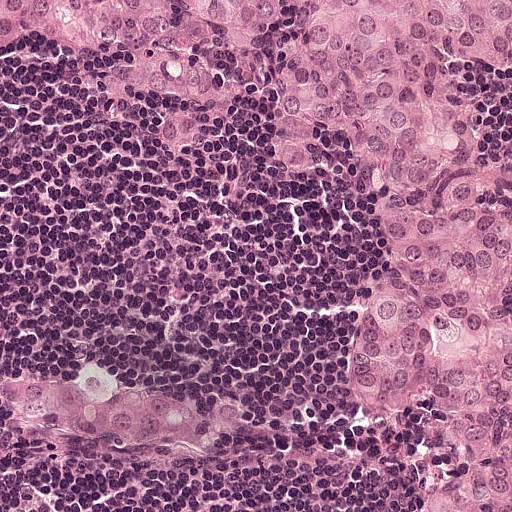
A 0.25-mm field of an H&E-stained sentinel lymph node from a breast-cancer patient (whole-slide image), shown at about 20×.
Outlines of two tumour regions, largest first (closed clockwise paths, crop pixels): region 1: (0, 0), (300, 0), (297, 21), (328, 2), (511, 0), (511, 90), (478, 88), (458, 129), (511, 190), (511, 511), (411, 511), (377, 425), (338, 374), (376, 256), (356, 171), (298, 176), (256, 104), (218, 148), (181, 154), (76, 68), (17, 57), (0, 65); region 2: (20, 352), (59, 352), (188, 393), (209, 415), (213, 446), (209, 456), (189, 461), (140, 461), (45, 436), (0, 440), (0, 362).
About 50% of the image area is annotated as tumour.